Question: 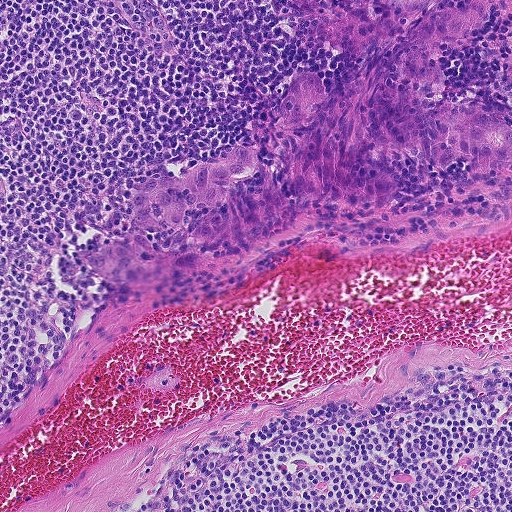
H&E-stained section of a sentinel lymph node (breast cancer), from a whole-slide image, viewed at about 10×: the field is about 0.46 mm across.
Roughly what share of this field is metastatic tumour?

Choices:
 (A) about 5% or less
 (B) about 25% to 45%
 (C) about 10% to 20%
 (D) about 50% or more
 (E) none: no tumour is outlined

Answer: (C) about 10% to 20%
About 15% of the field is tumour.
The outlined metastatic tumour's edge, as a closed clockwise path of 39 points: (294, 0), (397, 0), (401, 39), (432, 11), (488, 0), (480, 31), (442, 51), (438, 78), (401, 96), (420, 114), (462, 106), (496, 118), (511, 128), (511, 157), (458, 166), (363, 144), (403, 196), (307, 200), (271, 182), (287, 204), (200, 250), (251, 247), (229, 268), (173, 272), (179, 284), (165, 286), (95, 277), (81, 253), (133, 232), (140, 184), (298, 134), (275, 124), (303, 69), (331, 95), (342, 87), (374, 43), (324, 44), (314, 34), (332, 15).